Question: 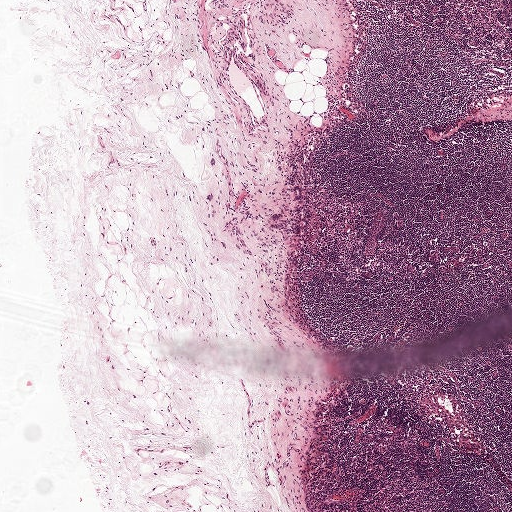
This is a crop of a whole-slide image: an H&E-stained breast-cancer sentinel lymph node section at roughly 2.5× magnification (the crop spans about 2.0 mm).
Estimate the proportion of this field that is metastatic tumour.

Choices:
 (A) about 10% to 20%
 (B) about 5% or less
 (C) about 50% or more
 (D) about 25% to 45%
 (E) none: no tumour is outlined

Answer: (B) about 5% or less
One metastatic tumour region; its boundary, reduced to 10 corners and listed clockwise: (295, 185), (297, 185), (303, 190), (303, 199), (301, 200), (298, 200), (295, 199), (292, 192), (292, 190), (293, 187).
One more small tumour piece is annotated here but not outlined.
Under 5% of the field is tumour.